A 0.25-mm field of an H&E-stained sentinel lymph node from a breast-cancer patient (whole-slide image), shown at about 20×.
Image:
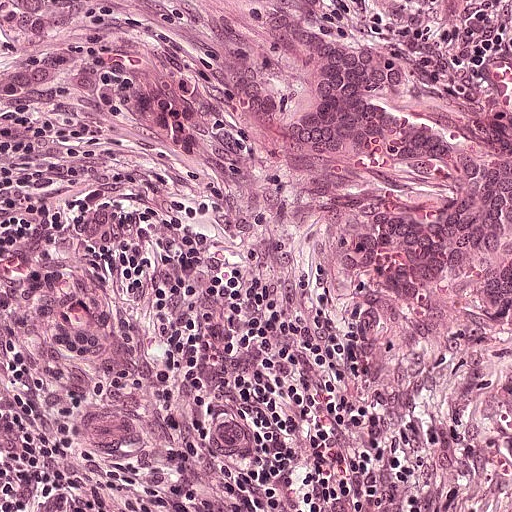
Question:
Is any metastatic breast cancer visible in this crop?
Answer:
Yes.
One metastatic tumour region; its boundary, reduced to 8 corners and listed clockwise: (0, 0), (511, 0), (511, 511), (484, 511), (460, 482), (378, 332), (242, 262), (0, 169).
About 60% of this field is tumour.